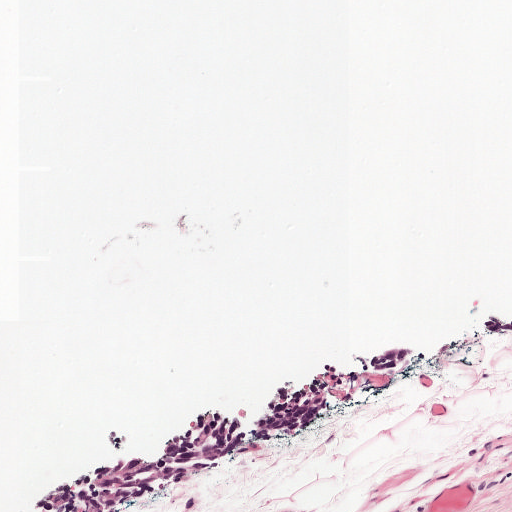
H&E-stained section of a sentinel lymph node (breast cancer), from a whole-slide image, viewed at about 10×: the field is about 0.5 mm across.
Outlines of three tumour regions, largest first (closed clockwise paths, crop pixels): region 1: (299, 378), (332, 383), (319, 422), (146, 500), (130, 511), (0, 511), (0, 502), (198, 410); region 2: (382, 349), (419, 351), (402, 366), (379, 371), (363, 360); region 3: (487, 314), (507, 316), (511, 318), (511, 334), (504, 334), (480, 328).
The annotated tumour makes up about 5% of the crop.